This is a crop of a whole-slide image: an H&E-stained breast-cancer sentinel lymph node section at roughly 40× magnification (the crop spans about 0.13 mm).
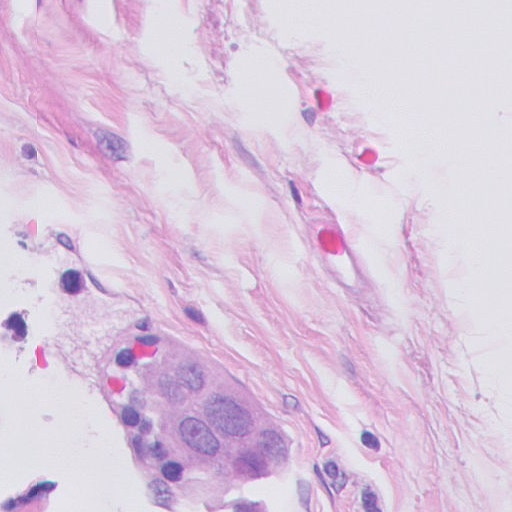
One metastatic tumour region; its boundary, reduced to 13 corners and listed clockwise: (158, 330), (184, 340), (240, 380), (258, 402), (296, 457), (267, 492), (268, 511), (232, 511), (222, 492), (194, 489), (135, 394), (125, 368), (128, 339).
Tumour covers about 5% of the frame.